Image:
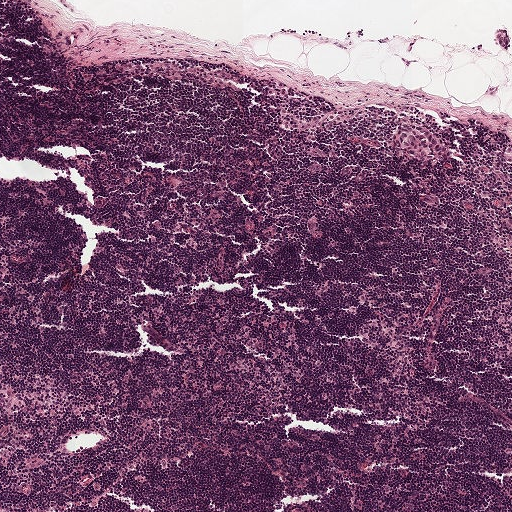
This is a crop of a whole-slide image: an H&E-stained breast-cancer sentinel lymph node section at roughly 5× magnification (the crop spans about 1 mm).
Question:
Describe where the metastatic carcinoma lies in this crop.
Answer:
One metastatic tumour region; its boundary, reduced to 10 corners and listed clockwise: (420, 123), (436, 132), (445, 141), (453, 154), (451, 160), (436, 166), (428, 166), (401, 142), (399, 135), (403, 125).
The annotated tumour makes up under 5% of the crop.